Lymph node section stained with H&E, from a whole-slide image of a breast-cancer sentinel node. Magnification about 20×, about 0.25 mm across the frame.
Image:
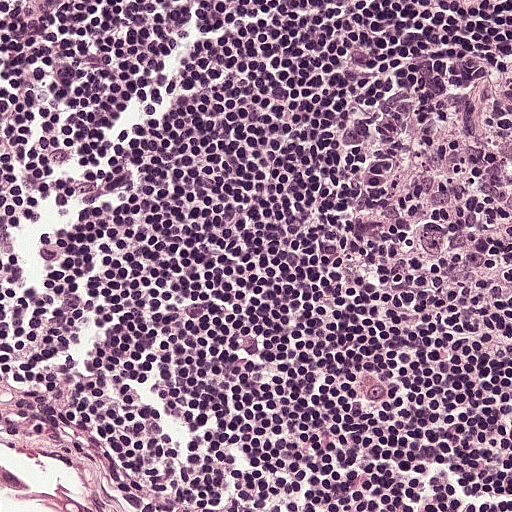
Question:
Is there metastatic carcinoma in this field?
Answer:
No. No metastatic tumour is outlined in this field.